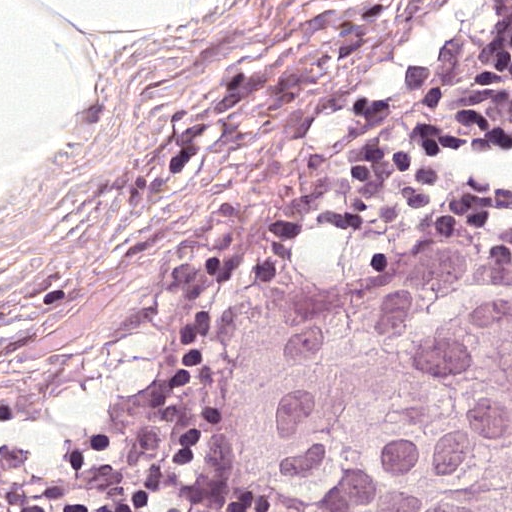
A 0.12-mm field of an H&E-stained sentinel lymph node from a breast-cancer patient (whole-slide image), shown at about 40×.
Metastatic tumour outline, simplified to 11 points and listed clockwise in crop pixels (x, y): (430, 233), (484, 250), (511, 277), (507, 511), (269, 511), (228, 489), (209, 475), (209, 450), (236, 333), (272, 304), (397, 258).
The annotated tumour makes up about 25% of the crop.